Image:
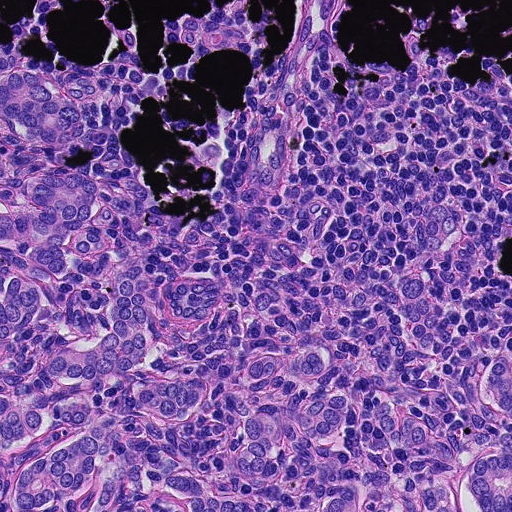
H&E-stained section of a sentinel lymph node (breast cancer), from a whole-slide image, viewed at about 20×: the field is about 0.23 mm across.
Question:
Where is the metastatic tumour in this field?
Answer:
Tumour region outline (a closed clockwise path, crop pixels): (313, 0), (344, 0), (270, 224), (194, 257), (222, 301), (148, 364), (213, 388), (168, 424), (204, 461), (279, 326), (338, 359), (360, 454), (379, 398), (464, 420), (502, 349), (511, 511), (0, 511), (0, 75), (85, 74), (73, 150), (186, 226), (230, 199).
About 45% of this field is tumour.